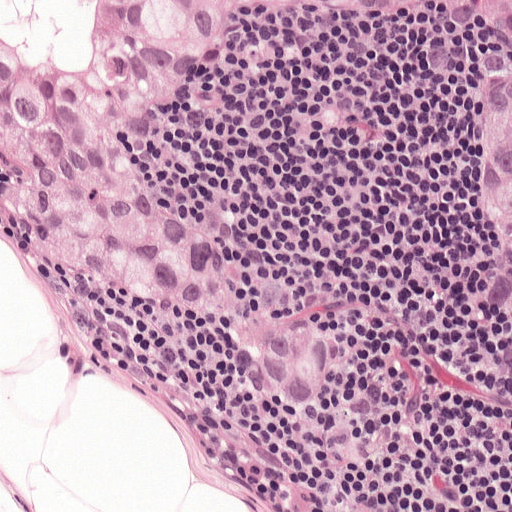
Lymph node section stained with H&E, from a whole-slide image of a breast-cancer sentinel node. Magnification about 20×, about 0.25 mm across the frame.
The outlined metastatic tumour's edge, as a closed clockwise path of 17 points: (0, 0), (511, 0), (511, 281), (454, 205), (454, 50), (406, 18), (326, 18), (250, 39), (139, 146), (196, 211), (326, 304), (332, 390), (292, 416), (188, 324), (112, 308), (42, 272), (0, 204).
About 35% of this field is tumour.